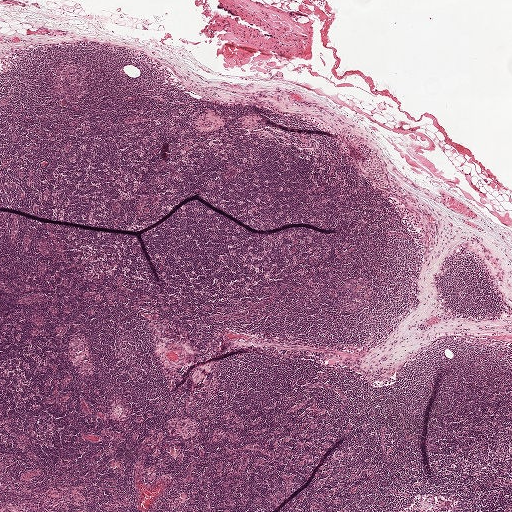
A 2.0-mm field of an H&E-stained sentinel lymph node from a breast-cancer patient (whole-slide image), shown at about 2.5×.
One metastatic tumour region; its boundary, reduced to 12 corners and listed clockwise: (345, 129), (350, 131), (382, 159), (390, 178), (391, 190), (390, 193), (378, 190), (369, 176), (364, 172), (358, 151), (348, 142), (342, 130).
The annotated tumour makes up under 5% of the crop.